Question: 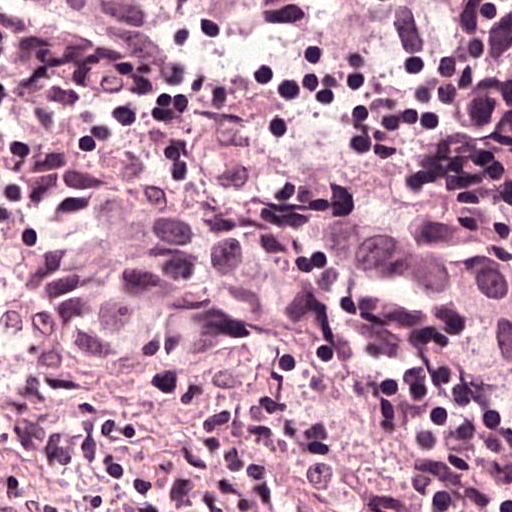
About what magnification does this crop show?

Choices:
 (A) about 2.5×
 (B) about 10×
 (C) about 5×
 (D) about 40×
 (E) about 20×

Answer: (D) about 40×
This is a crop of a whole-slide image: an H&E-stained breast-cancer sentinel lymph node section at roughly 40× magnification (the crop spans about 0.12 mm).
Outlines of two tumour regions, largest first (closed clockwise paths, crop pixels): region 1: (121, 163), (175, 163), (247, 201), (456, 207), (511, 232), (511, 393), (462, 388), (350, 326), (209, 332), (171, 351), (65, 345), (43, 313), (37, 266), (62, 235), (103, 213); region 2: (511, 0), (511, 153), (305, 36), (271, 36), (196, 77), (161, 83), (93, 55), (21, 2).
Tumour covers about 40% of the frame.